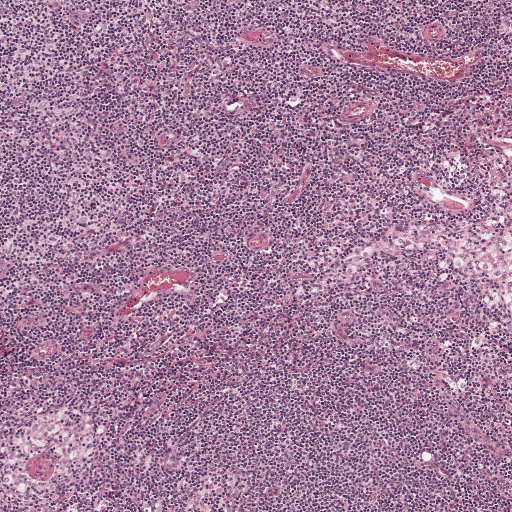
A 1-mm field of an H&E-stained sentinel lymph node from a breast-cancer patient (whole-slide image), shown at about 5×.